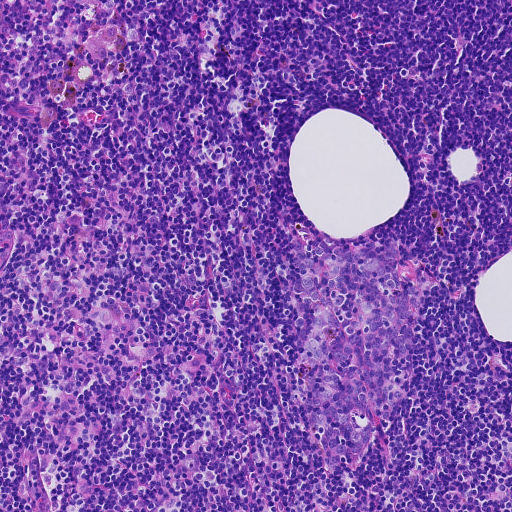
A 0.46-mm field of an H&E-stained sentinel lymph node from a breast-cancer patient (whole-slide image), shown at about 10×.